Question: 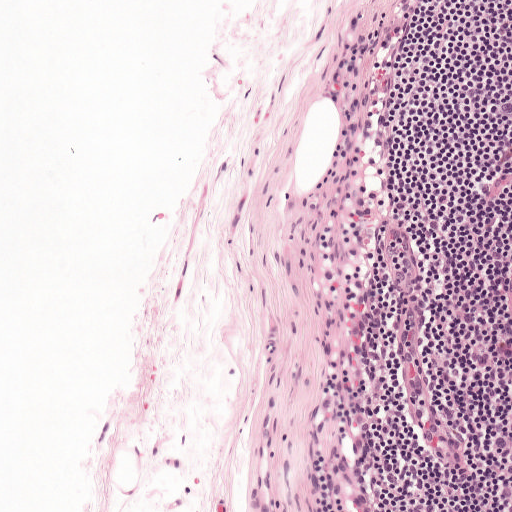
Which magnification is this H&E lymph node field most likely shown at?

Choices:
 (A) about 20×
 (B) about 2.5×
 (C) about 5×
 (D) about 40×
 (E) about 10×

Answer: (E) about 10×
This is a crop of a whole-slide image: an H&E-stained breast-cancer sentinel lymph node section at roughly 10× magnification (the crop spans about 0.5 mm).